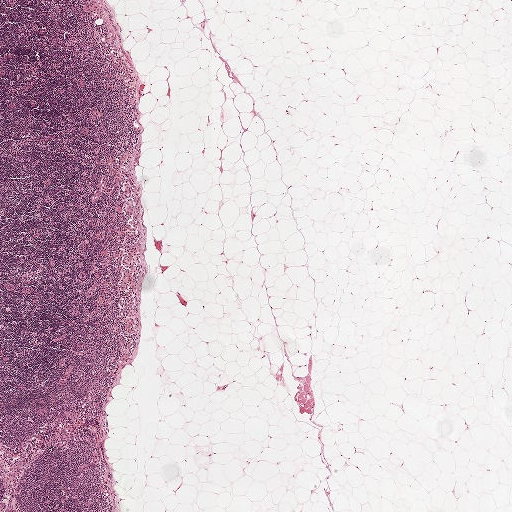
H&E-stained section of a sentinel lymph node (breast cancer), from a whole-slide image, viewed at about 2.5×: the field is about 2.0 mm across.
Two metastatic tumour regions, each outlined as a closed clockwise path in crop pixels (x, y), largest first: region 1: (130, 179), (131, 189), (132, 192), (140, 195), (140, 199), (139, 203), (137, 203), (134, 203), (130, 195), (128, 194), (123, 193), (121, 191), (122, 185), (125, 181), (127, 180); region 2: (127, 202), (132, 202), (135, 206), (135, 207), (135, 212), (134, 216), (130, 217), (125, 217), (123, 216), (122, 213), (122, 210), (123, 206).
Tumour covers under 5% of the frame.